A 1-mm field of an H&E-stained sentinel lymph node from a breast-cancer patient (whole-slide image), shown at about 5×.
Image:
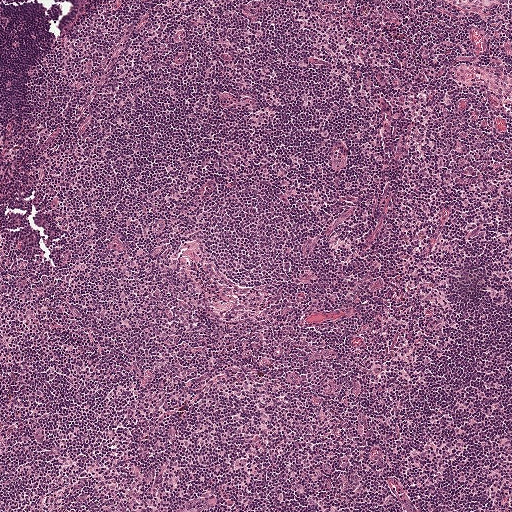
Question:
Is there metastatic carcinoma in this field?
Answer:
No. No metastatic tumour is outlined in this field.